Question: 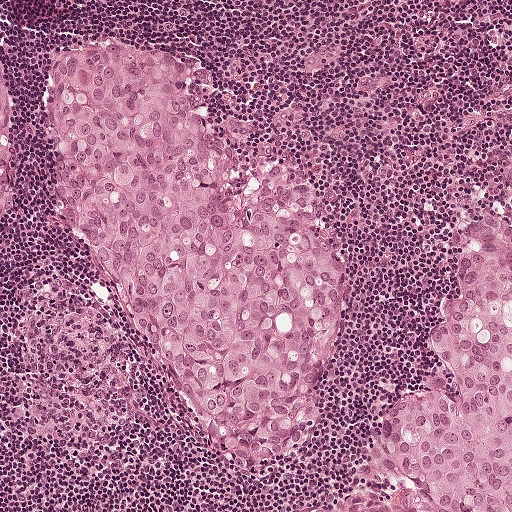
A 0.5-mm field of an H&E-stained sentinel lymph node from a breast-cancer patient (whole-slide image), shown at about 10×.
Roughly what share of this field is metastatic tumour?

Choices:
 (A) none: no tumour is outlined
 (B) about 10% to 20%
 (C) about 50% or more
 (D) about 25% to 45%
 (E) about 5% or less

Answer: (D) about 25% to 45%
About 45% of the field is tumour.
Outlines of three tumour regions, largest first (closed clockwise paths, crop pixels): region 1: (90, 34), (174, 45), (196, 59), (210, 114), (307, 169), (349, 324), (321, 414), (280, 464), (220, 465), (162, 361), (125, 321), (51, 181), (50, 50); region 2: (510, 140), (511, 511), (272, 511), (289, 499), (332, 500), (384, 489), (364, 439), (385, 396), (412, 386), (427, 362), (447, 270), (487, 172); region 3: (0, 88), (6, 104), (8, 154), (4, 190), (0, 197).